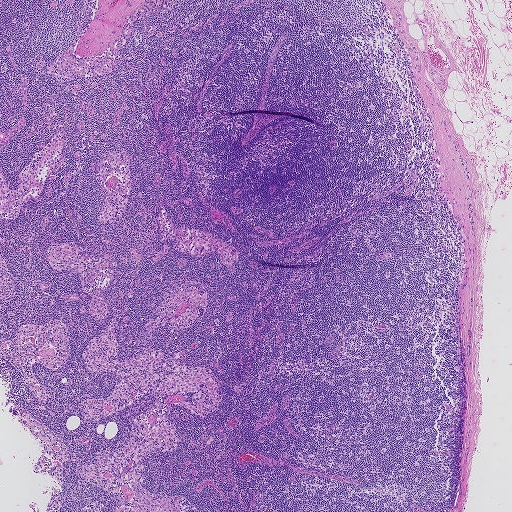
This is a crop of a whole-slide image: an H&E-stained breast-cancer sentinel lymph node section at roughly 2.5× magnification (the crop spans about 1.9 mm).